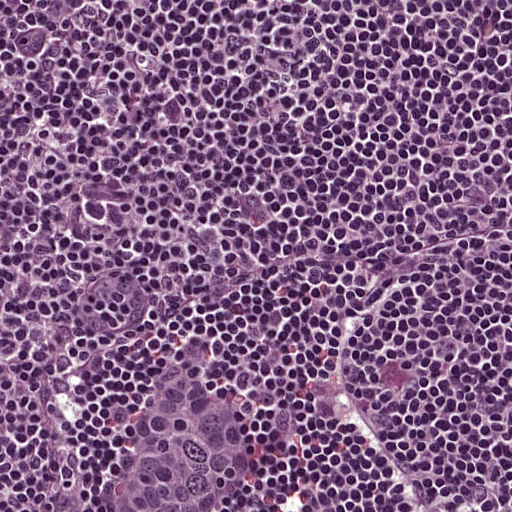
A 0.25-mm field of an H&E-stained sentinel lymph node from a breast-cancer patient (whole-slide image), shown at about 20×.
The outlined metastatic tumour's edge, as a closed clockwise path of 7 points: (202, 346), (234, 382), (248, 476), (246, 511), (99, 511), (96, 442), (161, 370).
Tumour covers about 5% of the frame.